Lymph node section stained with H&E, from a whole-slide image of a breast-cancer sentinel node. Magnification about 10×, about 0.46 mm across the frame.
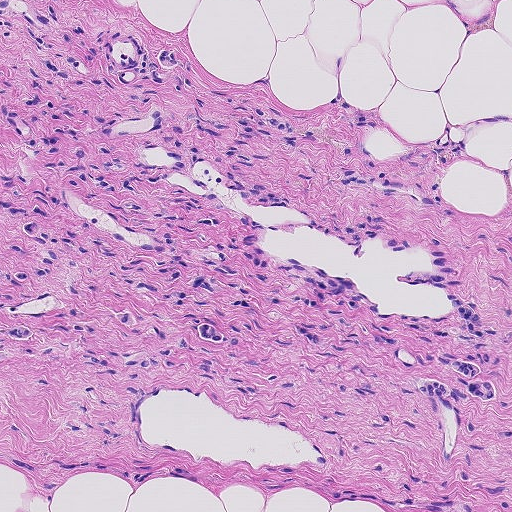
Tumour region outline (a closed clockwise path, crop pixels): (0, 0), (35, 0), (76, 26), (136, 30), (148, 45), (181, 52), (176, 72), (148, 90), (238, 175), (328, 223), (387, 220), (445, 241), (503, 392), (492, 408), (386, 408), (1, 359).
Tumour covers about 45% of the frame.